Image:
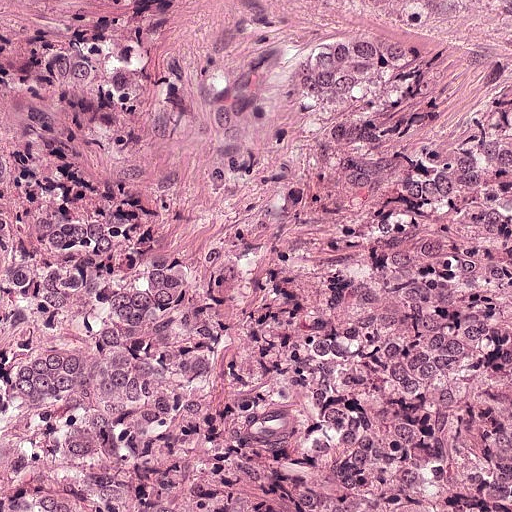
This is a crop of a whole-slide image: an H&E-stained breast-cancer sentinel lymph node section at roughly 20× magnification (the crop spans about 0.25 mm).
Question:
Show where the tumour is in this image.
Answer:
Tumour region outline (a closed clockwise path, crop pixels): (511, 206), (511, 511), (0, 511), (0, 406), (50, 384), (120, 374), (253, 302).
Tumour covers about 40% of the frame.